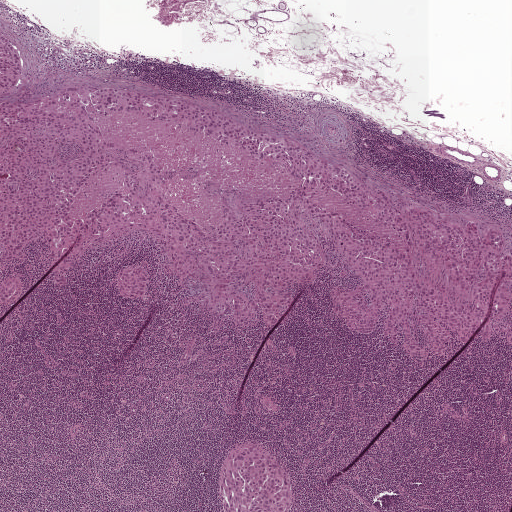
A 2.0-mm field of an H&E-stained sentinel lymph node from a breast-cancer patient (whole-slide image), shown at about 2.5×.
Boundaries of three metastatic tumour regions, simplified and listed clockwise, largest first: region 1: (0, 28), (27, 62), (18, 97), (172, 96), (494, 226), (511, 348), (455, 337), (416, 359), (386, 314), (348, 331), (329, 289), (361, 281), (326, 256), (286, 325), (226, 316), (211, 336), (144, 232), (87, 249), (62, 288), (35, 244), (0, 272); region 2: (253, 442), (264, 444), (286, 468), (295, 499), (291, 511), (222, 511), (220, 467), (242, 443); region 3: (140, 260), (148, 262), (150, 268), (150, 277), (145, 295), (126, 298), (118, 293), (116, 274), (123, 268).
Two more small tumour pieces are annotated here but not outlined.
About 35% of this field is tumour.